Question: 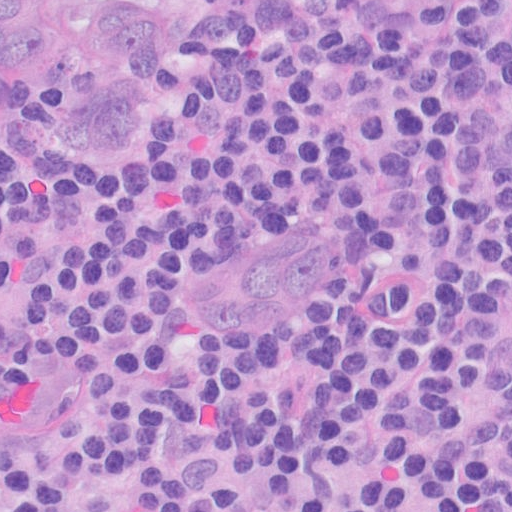
At roughly what magnification is this field shown?

Choices:
 (A) about 20×
 (B) about 2.5×
 (C) about 5×
 (D) about 40×
 (E) about 10×

Answer: (D) about 40×
H&E-stained section of a sentinel lymph node (breast cancer), from a whole-slide image, viewed at about 40×: the field is about 0.13 mm across.
Outlines of two tumour regions, largest first (closed clockwise paths, crop pixels): region 1: (0, 0), (431, 0), (237, 56), (177, 117), (105, 166), (0, 154); region 2: (314, 226), (337, 245), (329, 287), (304, 322), (266, 345), (219, 341), (180, 315), (192, 273), (271, 235).
The annotated tumour makes up about 20% of the crop.